Lymph node section stained with H&E, from a whole-slide image of a breast-cancer sentinel node. Magnification about 20×, about 0.25 mm across the frame.
Image:
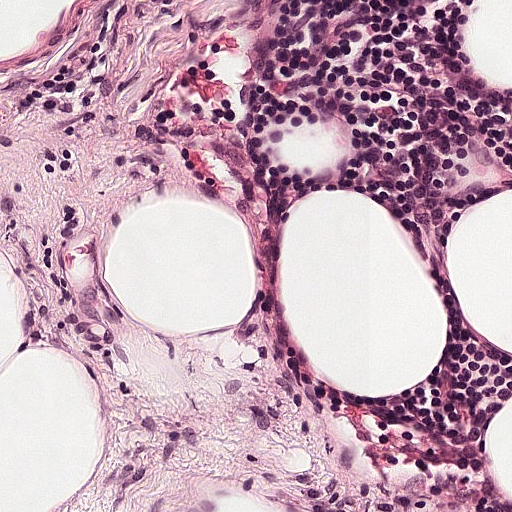
Question:
Does this lymph node field contain metastatic tumour?
Answer:
No: no metastatic tumour is outlined anywhere in this field.